Question: 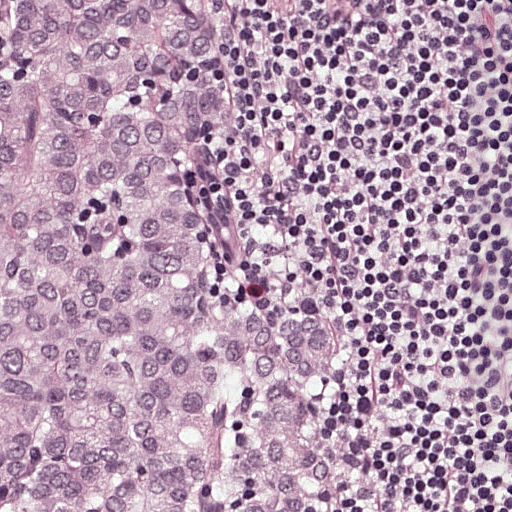
This is a crop of a whole-slide image: an H&E-stained breast-cancer sentinel lymph node section at roughly 20× magnification (the crop spans about 0.25 mm).
What fraction of the image area is metastatic tumour?

Choices:
 (A) about 5% or less
 (B) none: no tumour is outlined
 (C) about 10% to 20%
 (D) about 25% to 45%
 (E) about 50% or more

Answer: (E) about 50% or more
About 55% of the field is tumour.
Metastatic tumour outline, simplified to 9 points and listed clockwise in crop pixels (x, y): (0, 0), (220, 0), (250, 83), (241, 210), (254, 251), (346, 341), (351, 470), (369, 511), (0, 511).